This is a crop of a whole-slide image: an H&E-stained breast-cancer sentinel lymph node section at roughly 20× magnification (the crop spans about 0.25 mm).
Image:
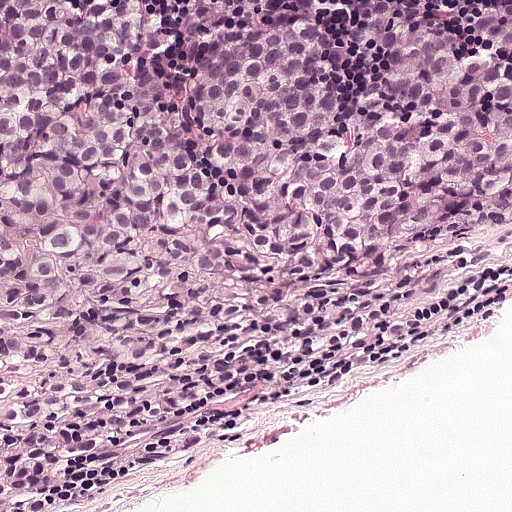
Question:
Is there metastatic carcinoma in this field?
Answer:
Yes.
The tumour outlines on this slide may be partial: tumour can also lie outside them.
Tumour region outline (a closed clockwise path, crop pixels): (0, 0), (511, 0), (511, 150), (448, 178), (400, 182), (2, 374).
The annotated tumour makes up about 50% of the crop.